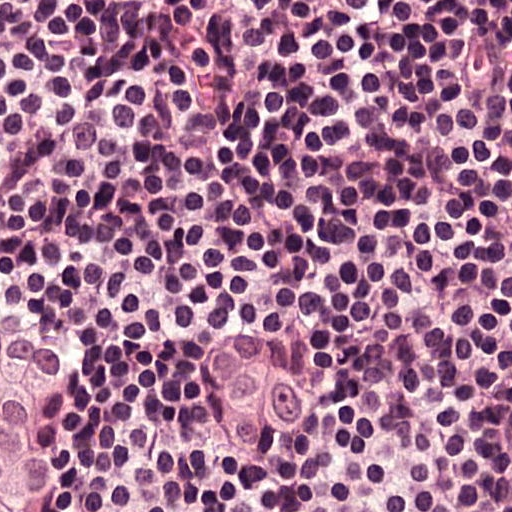
H&E-stained section of a sentinel lymph node (breast cancer), from a whole-slide image, viewed at about 40×: the field is about 0.12 mm across.
Boundaries of two metastatic tumour regions, simplified and listed clockwise, largest first: region 1: (224, 331), (319, 349), (342, 362), (347, 370), (347, 415), (337, 444), (277, 480), (253, 480), (221, 465), (192, 426), (187, 381), (198, 344); region 2: (6, 289), (58, 307), (90, 331), (94, 402), (82, 436), (82, 476), (74, 510), (0, 511), (0, 291).
Tumour covers about 15% of the frame.